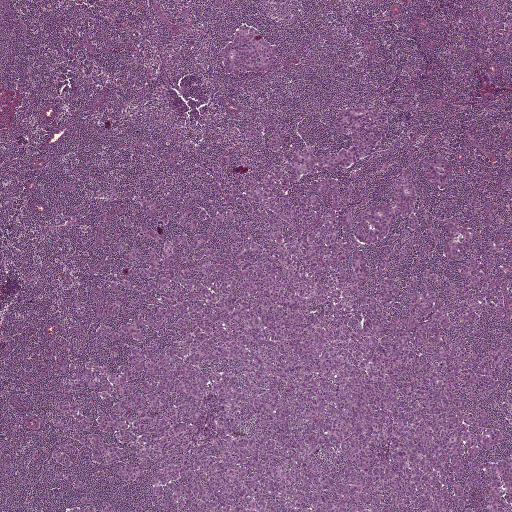
A 2.0-mm field of an H&E-stained sentinel lymph node from a breast-cancer patient (whole-slide image), shown at about 2.5×.
Question: Show where the tumour is in this image.
Answer: Four metastatic tumour regions, each outlined as a closed clockwise path in crop pixels (x, y), largest first: region 1: (378, 109), (375, 152), (317, 179), (389, 200), (410, 170), (421, 222), (511, 211), (511, 382), (477, 460), (511, 453), (511, 511), (478, 489), (479, 511), (129, 511), (145, 481), (110, 501), (122, 480), (76, 457), (72, 491), (56, 393), (89, 397), (73, 362), (118, 366), (92, 358), (114, 345), (92, 330), (138, 312), (104, 313), (144, 264), (113, 244), (152, 244), (120, 218), (177, 235), (134, 198), (242, 188), (284, 161), (275, 129), (336, 153), (336, 113); region 2: (248, 23), (259, 29), (266, 40), (278, 45), (280, 51), (279, 57), (271, 68), (260, 74), (242, 77), (230, 75), (226, 70), (220, 57), (220, 50), (238, 27); region 3: (438, 153), (449, 160), (453, 172), (448, 188), (434, 188), (427, 182), (419, 162), (424, 158), (430, 157); region 4: (89, 495), (93, 495), (98, 495), (101, 497), (112, 504), (117, 511), (68, 511), (70, 507), (78, 505), (79, 500), (81, 497).
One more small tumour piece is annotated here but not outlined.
About 50% of the image area is annotated as tumour.